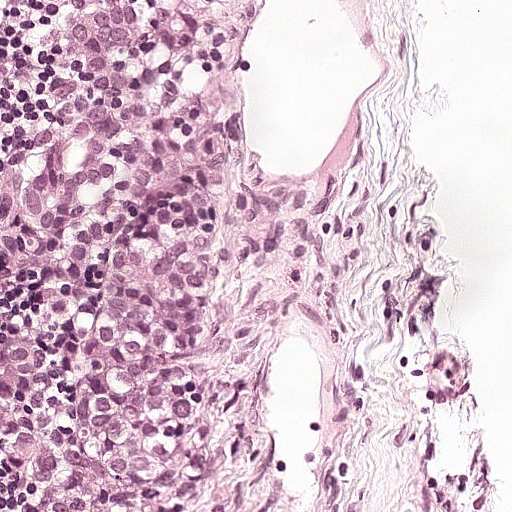
A 0.25-mm field of an H&E-stained sentinel lymph node from a breast-cancer patient (whole-slide image), shown at about 20×.
One metastatic tumour region; its boundary, reduced to 12 corners and listed clockwise: (85, 0), (175, 0), (209, 15), (250, 40), (286, 101), (256, 318), (188, 510), (0, 511), (0, 432), (40, 308), (46, 106), (57, 48).
The annotated tumour makes up about 40% of the crop.